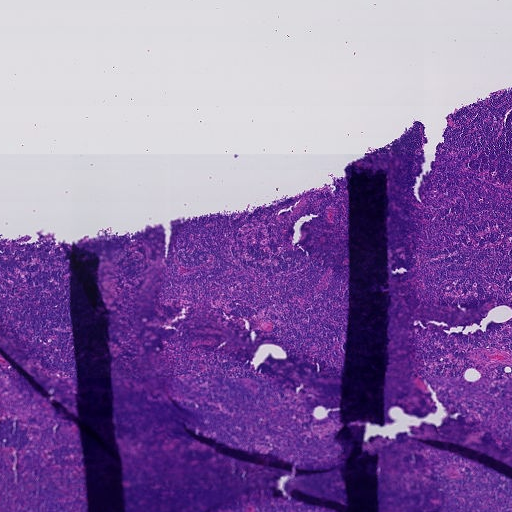
Lymph node section stained with H&E, from a whole-slide image of a breast-cancer sentinel node. Magnification about 2.5×, about 1.9 mm across the frame.